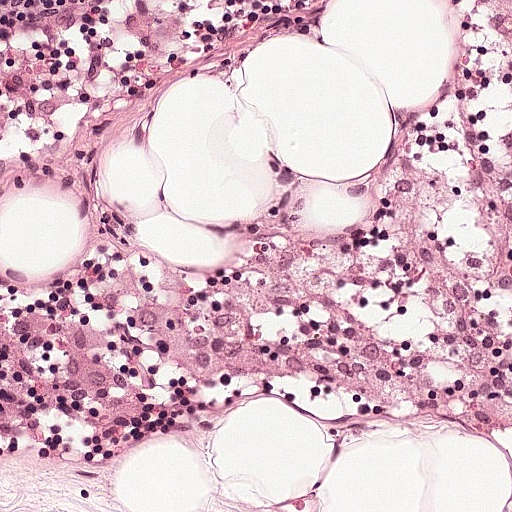
A 0.25-mm field of an H&E-stained sentinel lymph node from a breast-cancer patient (whole-slide image), shown at about 20×.
Question: Is there metastatic carcinoma in this field?
Answer: No: no metastatic tumour is outlined anywhere in this field.